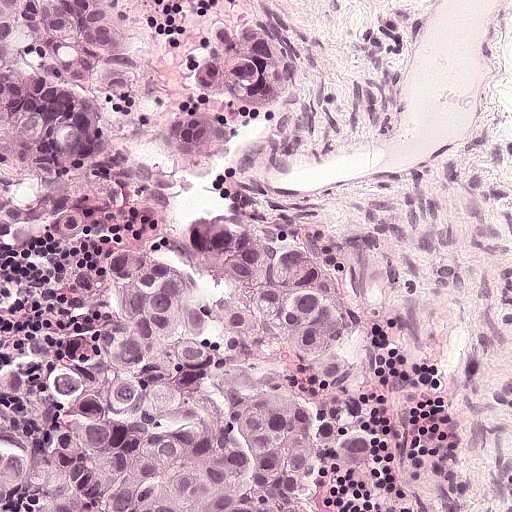
This is a crop of a whole-slide image: an H&E-stained breast-cancer sentinel lymph node section at roughly 20× magnification (the crop spans about 0.25 mm).
Boundaries of two metastatic tumour regions, simplified and listed clockwise, largest first: region 1: (224, 213), (286, 232), (360, 341), (372, 456), (340, 446), (340, 402), (287, 355), (318, 417), (321, 511), (27, 511), (0, 492), (0, 377), (33, 374), (36, 410), (54, 384), (37, 349), (72, 336), (103, 356), (122, 306), (106, 272), (159, 256), (228, 341), (215, 276), (176, 236); region 2: (0, 0), (120, 0), (128, 52), (143, 70), (175, 60), (226, 18), (275, 24), (297, 76), (291, 101), (248, 110), (158, 86), (109, 130), (132, 146), (172, 126), (218, 122), (238, 140), (234, 160), (202, 170), (137, 152), (192, 192), (162, 210), (121, 198), (74, 248), (0, 245).
The annotated tumour makes up about 45% of the crop.